This is a crop of a whole-slide image: an H&E-stained breast-cancer sentinel lymph node section at roughly 2.5× magnification (the crop spans about 1.9 mm).
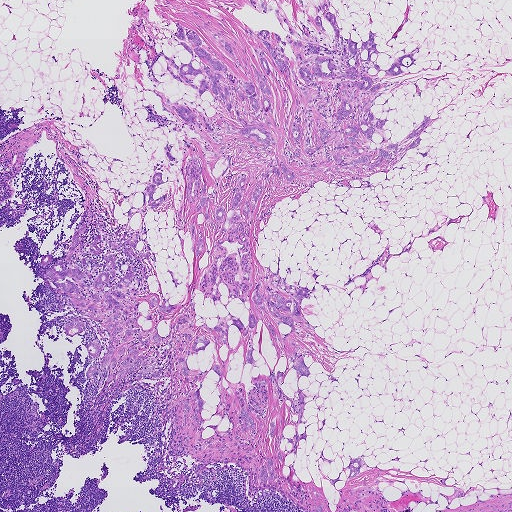
Question: Describe where the metastatic carcinoma lies in this crop.
Answer: Boundaries of seven metastatic tumour regions, simplified and listed clockwise, largest first: region 1: (249, 0), (272, 5), (331, 48), (330, 23), (323, 17), (322, 32), (314, 21), (331, 1), (358, 48), (377, 31), (383, 70), (421, 48), (406, 73), (379, 72), (385, 82), (398, 82), (369, 107), (373, 122), (387, 121), (370, 145), (398, 141), (426, 113), (434, 119), (417, 148), (426, 155), (410, 149), (369, 170), (336, 168), (329, 147), (294, 157), (294, 83), (248, 28), (269, 31), (273, 47), (271, 32), (281, 36), (294, 73), (297, 60), (273, 10); region 2: (196, 153), (212, 217), (242, 171), (240, 210), (270, 166), (295, 175), (271, 173), (250, 218), (252, 292), (259, 283), (272, 301), (290, 299), (278, 275), (308, 288), (300, 312), (314, 329), (294, 321), (292, 337), (310, 373), (298, 380), (282, 323), (285, 342), (259, 320), (253, 367), (242, 363), (248, 336), (232, 325), (228, 344), (201, 328), (227, 315), (196, 289), (191, 219), (209, 249), (214, 233), (198, 200), (185, 199), (183, 164); region 3: (176, 22), (197, 33), (199, 47), (227, 68), (220, 72), (225, 80), (237, 85), (250, 81), (210, 32), (224, 38), (257, 89), (249, 60), (260, 72), (251, 46), (256, 44), (269, 67), (272, 129), (267, 128), (275, 144), (212, 134), (203, 123), (185, 122), (166, 96), (174, 105), (196, 107), (217, 131), (243, 128), (229, 118), (234, 109), (230, 114), (209, 91), (200, 98), (197, 88), (170, 76), (167, 59), (180, 65), (190, 59), (174, 32); region 4: (161, 172), (163, 181), (165, 181), (167, 176), (168, 178), (168, 182), (159, 185), (153, 195), (154, 200), (164, 194), (167, 195), (165, 200), (155, 207), (149, 209), (144, 214), (135, 213), (128, 220), (127, 216), (122, 214), (132, 205), (141, 206), (143, 195), (141, 192), (148, 181), (152, 182), (154, 173); region 5: (323, 450), (323, 454), (324, 457), (333, 461), (330, 465), (327, 462), (326, 461), (321, 464), (320, 468), (321, 471), (324, 475), (330, 479), (333, 479), (338, 477), (338, 473), (341, 471), (342, 467), (345, 468), (348, 465), (351, 458), (354, 458), (361, 457), (365, 463), (366, 470), (351, 478), (346, 479), (350, 470), (348, 469), (343, 471), (339, 478), (342, 480), (335, 483), (335, 486), (320, 474), (317, 467), (317, 462), (314, 461), (319, 457), (320, 453), (319, 452); region 6: (278, 451), (280, 451), (282, 458), (281, 461), (276, 459), (273, 460), (275, 473), (274, 480), (268, 479), (263, 482), (260, 480), (260, 467), (268, 458), (271, 460), (276, 457); region 7: (314, 493), (316, 494), (323, 502), (323, 506), (322, 511), (315, 511), (314, 509), (316, 502).
One more annotated tumour region covers about 5% of the frame and lies mostly in its bottom left.
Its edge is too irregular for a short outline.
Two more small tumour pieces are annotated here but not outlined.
About 20% of this field is tumour.